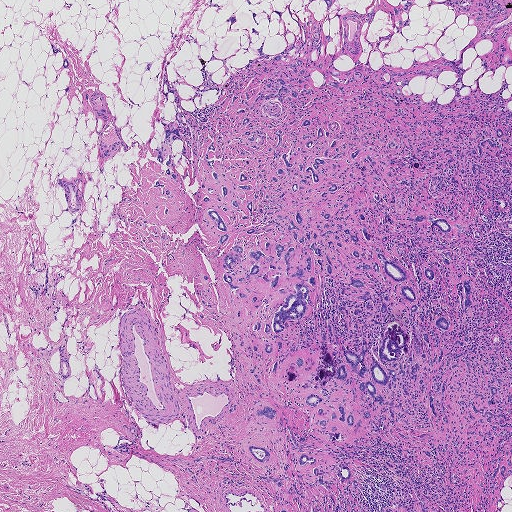
A 1.9-mm field of an H&E-stained sentinel lymph node from a breast-cancer patient (whole-slide image), shown at about 2.5×.
Outlines of the eight largest metastatic tumour regions, each a closed clockwise path in crop pixels (x, y), largest first: region 1: (292, 44), (367, 80), (455, 63), (402, 92), (508, 109), (511, 180), (487, 189), (511, 217), (478, 214), (452, 244), (478, 272), (461, 360), (511, 340), (500, 488), (425, 469), (391, 432), (322, 437), (295, 359), (333, 279), (276, 375), (223, 283), (202, 161), (242, 81); region 2: (160, 120), (188, 126), (190, 129), (187, 131), (182, 131), (182, 137), (188, 149), (188, 158), (180, 154), (182, 141), (178, 139), (174, 140), (171, 144), (179, 181), (178, 183), (168, 179), (167, 183), (168, 187), (174, 194), (176, 199), (167, 200), (165, 205), (170, 212), (166, 214), (159, 208), (155, 209), (154, 204), (161, 198), (162, 193), (160, 188), (150, 187), (152, 182), (159, 176), (164, 168), (163, 164), (158, 163), (154, 155), (163, 131), (163, 127); region 3: (372, 0), (387, 0), (393, 6), (396, 5), (400, 0), (409, 0), (414, 2), (410, 8), (402, 13), (402, 23), (400, 29), (390, 39), (384, 41), (378, 45), (378, 37), (391, 33), (393, 27), (389, 13), (383, 10), (378, 10), (369, 24), (365, 21), (364, 14); region 4: (448, 0), (469, 0), (472, 2), (496, 0), (507, 4), (507, 14), (478, 21), (475, 18), (477, 13), (475, 9), (472, 8), (466, 12), (446, 4), (445, 1); region 5: (286, 425), (294, 433), (302, 436), (306, 434), (307, 436), (305, 441), (306, 443), (315, 445), (307, 448), (304, 449), (304, 452), (301, 452), (295, 449), (293, 450), (290, 449), (290, 446), (293, 446), (289, 440), (288, 445), (286, 440), (285, 435), (289, 434); region 6: (333, 463), (338, 465), (343, 463), (344, 466), (349, 468), (353, 474), (353, 476), (357, 480), (357, 482), (357, 487), (355, 488), (353, 484), (351, 479), (345, 480), (338, 477), (332, 469), (331, 464); region 7: (249, 445), (271, 449), (268, 461), (264, 463), (259, 463), (248, 450); region 8: (264, 406), (267, 406), (274, 408), (276, 410), (274, 418), (270, 419), (263, 416), (258, 417), (255, 415), (254, 413), (256, 408), (259, 408), (261, 410).
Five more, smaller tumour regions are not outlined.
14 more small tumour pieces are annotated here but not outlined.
Tumour covers about 35% of the frame.